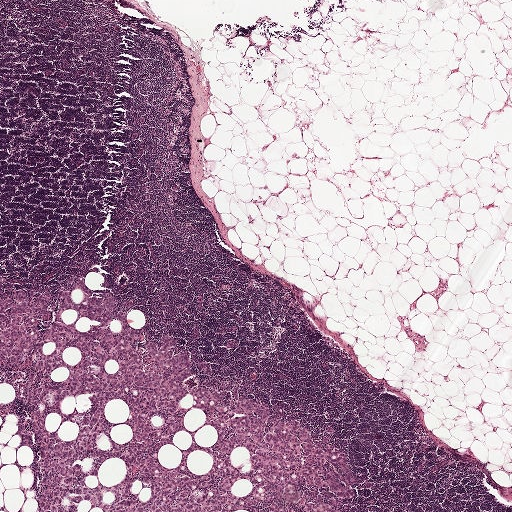
This is a crop of a whole-slide image: an H&E-stained breast-cancer sentinel lymph node section at roughly 2.5× magnification (the crop spans about 2.0 mm).
Metastatic tumour outline, simplified to 24 points and listed clockwise in crop pixels (x, y): (0, 276), (11, 297), (49, 292), (46, 332), (79, 278), (142, 330), (141, 350), (172, 337), (174, 352), (210, 367), (208, 390), (283, 406), (329, 437), (355, 479), (342, 511), (103, 511), (83, 500), (36, 511), (33, 450), (17, 450), (17, 417), (0, 417), (16, 395), (0, 384).
The outline encloses 23 non-tumour holes totalling about 15% of the region's area.
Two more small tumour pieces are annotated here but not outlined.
About 15% of this field is tumour.